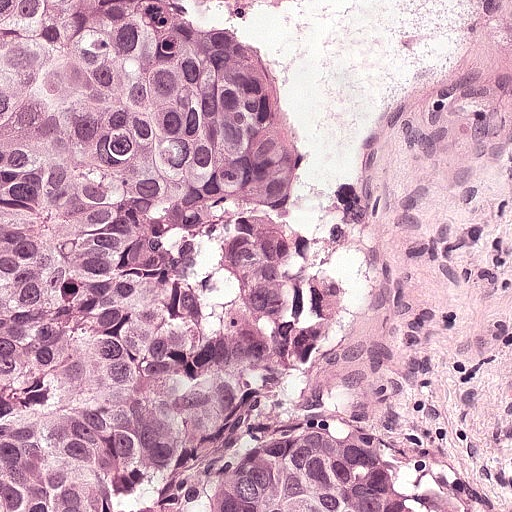
Lymph node section stained with H&E, from a whole-slide image of a breast-cancer sentinel node. Magnification about 20×, about 0.25 mm across the frame.
Question: Where is the metastatic tumour in this field? Give each region's outline as (x, y) pixel points.
Answer: Metastatic tumour outline, simplified to 11 points and listed clockwise in crop pixels (x, y): (0, 0), (268, 0), (346, 130), (364, 228), (352, 338), (328, 372), (284, 378), (314, 405), (446, 464), (505, 510), (0, 511).
The annotated tumour makes up about 70% of the crop.